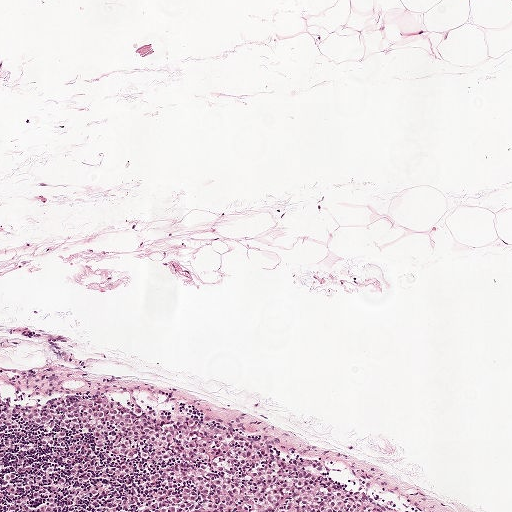
This is a crop of a whole-slide image: an H&E-stained breast-cancer sentinel lymph node section at roughly 5× magnification (the crop spans about 1 mm).
Metastatic tumour outline, simplified to 12 points and listed clockwise in crop pixels (x, y): (0, 384), (42, 396), (152, 401), (210, 420), (272, 454), (387, 484), (432, 511), (0, 511), (0, 474), (68, 476), (46, 450), (2, 437).
About 10% of the image area is annotated as tumour.